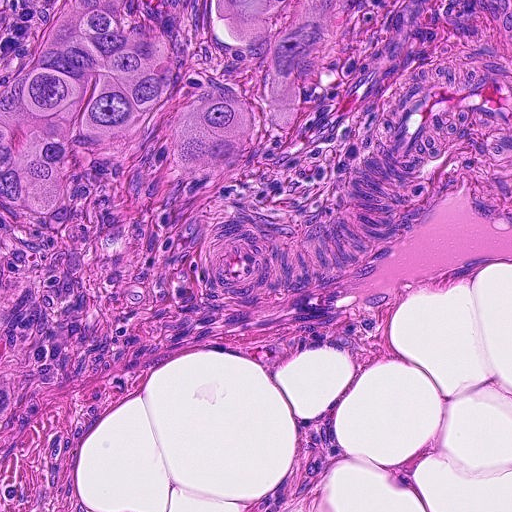
A 0.23-mm field of an H&E-stained sentinel lymph node from a breast-cancer patient (whole-slide image), shown at about 20×.
Metastatic tumour is annotated in this field.
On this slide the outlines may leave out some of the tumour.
Outlines of two tumour regions, largest first (closed clockwise paths, crop pixels): region 1: (0, 0), (360, 0), (348, 50), (294, 144), (265, 140), (230, 189), (164, 182), (162, 127), (86, 169), (84, 202), (34, 258), (0, 363); region 2: (0, 364), (20, 392), (0, 425).
The annotated tumour makes up about 25% of the crop.